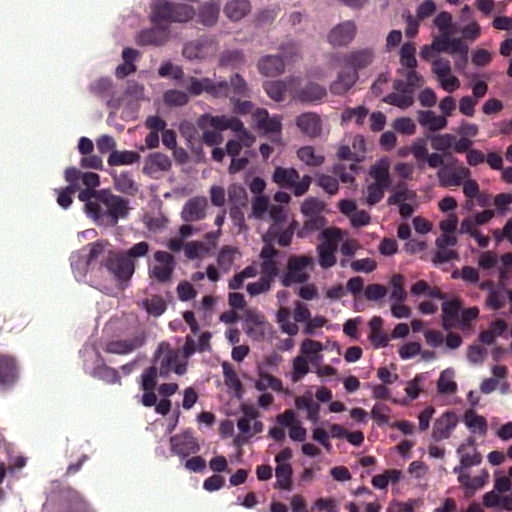
Lymph node section stained with H&E, from a whole-slide image of a breast-cancer sentinel node. Magnification about 40×, about 0.12 mm across the frame.
Question: Describe where the metastatic carcinoma lies in this crop.
Answer: Two metastatic tumour regions, each outlined as a closed clockwise path in crop pixels (x, y), largest first: region 1: (406, 0), (406, 20), (386, 75), (291, 120), (125, 129), (99, 120), (70, 80), (70, 54), (99, 1); region 2: (68, 230), (96, 232), (105, 239), (167, 257), (166, 328), (159, 357), (148, 373), (96, 383), (77, 380), (77, 375), (66, 371), (62, 359), (71, 303), (66, 289), (50, 275), (48, 241).
The annotated tumour makes up about 20% of the crop.